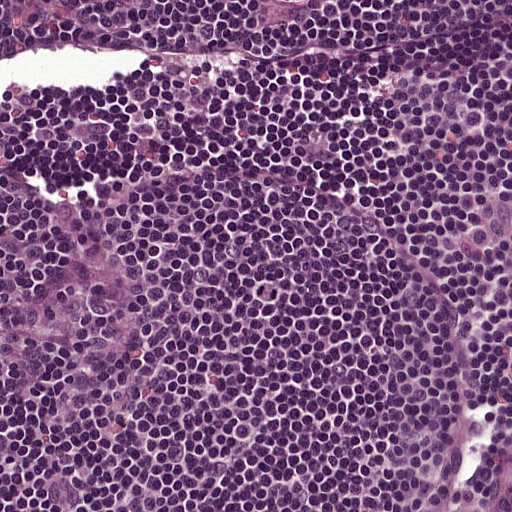
Lymph node section stained with H&E, from a whole-slide image of a breast-cancer sentinel node. Magnification about 20×, about 0.25 mm across the frame.